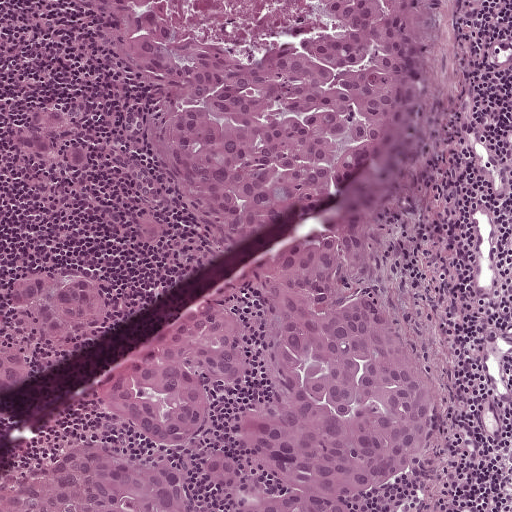
Lymph node section stained with H&E, from a whole-slide image of a breast-cancer sentinel node. Magnification about 10×, about 0.5 mm across the frame.
Outlines of two tumour regions, largest first (closed clockwise paths, crop pixels): region 1: (413, 0), (421, 128), (382, 222), (438, 382), (421, 478), (353, 511), (229, 511), (203, 446), (281, 479), (212, 398), (182, 456), (194, 511), (0, 511), (0, 478), (52, 444), (172, 450), (98, 398), (199, 300), (233, 300), (264, 382), (245, 281), (95, 9); region 2: (47, 273), (76, 276), (91, 285), (102, 309), (76, 341), (35, 347), (27, 390), (0, 394), (0, 340), (10, 317), (8, 288).
About 55% of the image area is annotated as tumour.